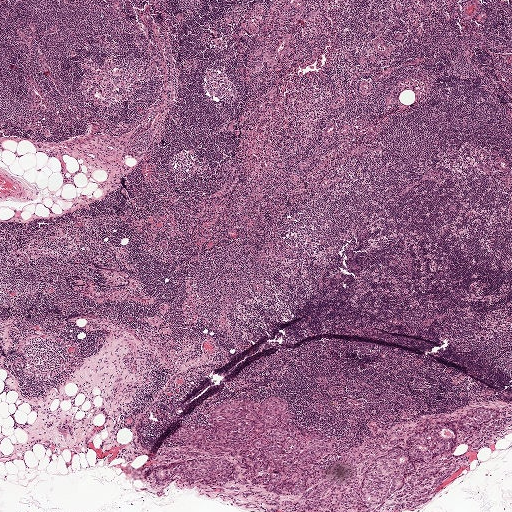
Lymph node section stained with H&E, from a whole-slide image of a breast-cancer sentinel node. Magnification about 2.5×, about 2.0 mm across the frame.
Tumour region outline (a closed clockwise path, crop pixels): (270, 396), (335, 441), (320, 468), (373, 441), (405, 441), (427, 422), (452, 423), (458, 443), (472, 407), (497, 410), (503, 427), (475, 451), (454, 447), (469, 464), (405, 511), (281, 511), (240, 497), (243, 485), (153, 486), (158, 466), (207, 456), (176, 430), (206, 425), (226, 402).
About 10% of this field is tumour.